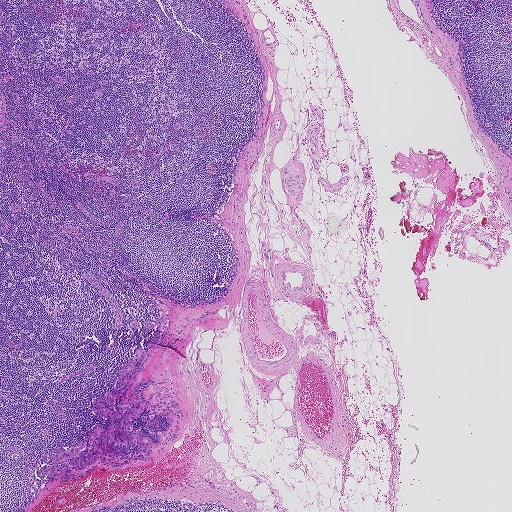
Lymph node section stained with H&E, from a whole-slide image of a breast-cancer sentinel node. Magnification about 2.5×, about 1.9 mm across the frame.
Two metastatic tumour regions, each outlined as a closed clockwise path in crop pixels (x, y), largest first: region 1: (136, 350), (145, 351), (146, 369), (132, 390), (138, 396), (119, 407), (122, 415), (142, 404), (143, 410), (122, 430), (153, 442), (136, 447), (112, 442), (122, 455), (89, 451), (93, 457), (72, 468), (84, 468), (79, 473), (45, 475), (42, 469), (55, 464), (56, 452), (96, 439), (90, 437), (97, 423), (104, 430), (109, 425), (115, 416), (102, 417), (104, 409), (92, 402), (101, 396), (104, 405), (111, 405), (105, 395), (129, 383), (113, 388), (121, 366); region 2: (221, 0), (230, 0), (234, 8), (240, 19), (239, 20), (232, 15), (229, 12), (228, 8), (222, 3).
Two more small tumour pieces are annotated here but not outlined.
The annotated tumour makes up under 5% of the crop.